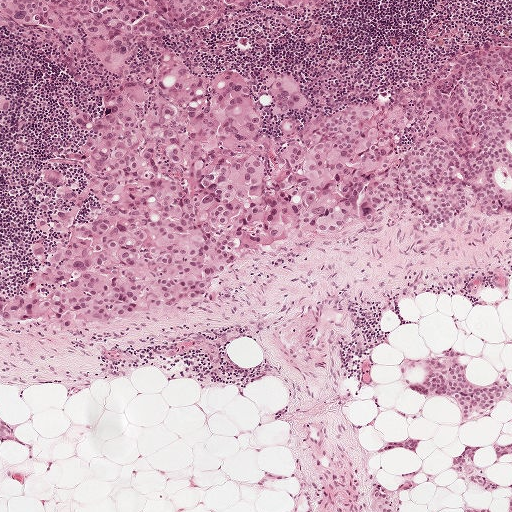
Lymph node section stained with H&E, from a whole-slide image of a breast-cancer sentinel node. Magnification about 5×, about 1 mm across the frame.
Metastatic tumour is annotated in this field.
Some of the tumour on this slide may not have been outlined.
Outlines of seven tumour regions, largest first (closed clockwise paths, crop pixels): region 1: (0, 0), (336, 0), (162, 38), (248, 79), (262, 138), (511, 34), (511, 213), (473, 195), (424, 228), (403, 205), (290, 232), (191, 307), (0, 318), (43, 274), (32, 243), (64, 247), (35, 224), (43, 170), (85, 189), (77, 118), (118, 88), (84, 28), (0, 24); region 2: (456, 347), (470, 353), (464, 358), (458, 357), (458, 361), (466, 365), (465, 378), (478, 386), (489, 384), (504, 374), (508, 384), (511, 386), (511, 407), (506, 397), (502, 397), (485, 413), (461, 425), (463, 404), (445, 396), (429, 398), (406, 389), (404, 381), (420, 379), (428, 358); region 3: (292, 75), (301, 92), (308, 100), (309, 110), (293, 113), (288, 116), (276, 114), (265, 82), (271, 77); region 4: (465, 446), (479, 448), (472, 456), (472, 465), (483, 472), (487, 479), (501, 488), (501, 494), (492, 494), (480, 491), (451, 470), (451, 462), (460, 458), (464, 452); region 5: (376, 489), (388, 496), (395, 506), (400, 511), (372, 511), (370, 510), (370, 505), (373, 492); region 6: (409, 436), (410, 439), (421, 440), (418, 446), (416, 454), (402, 448), (394, 448), (380, 454), (377, 454), (379, 446), (385, 441), (388, 442), (396, 442), (408, 438); region 7: (494, 444), (501, 446), (511, 444), (511, 455), (507, 456), (500, 456), (497, 459), (496, 458), (496, 453), (493, 449).
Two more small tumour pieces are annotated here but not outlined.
About 35% of the image area is annotated as tumour.